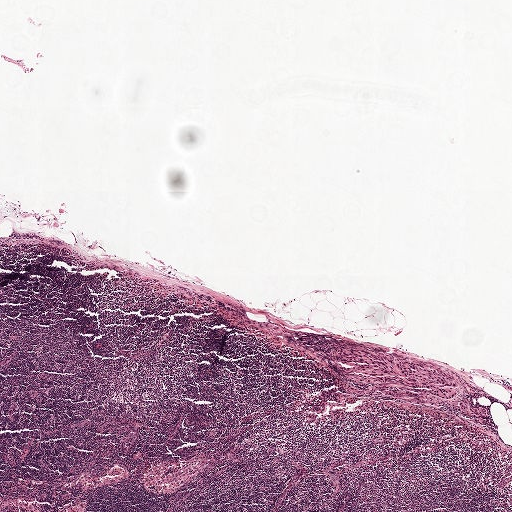
Lymph node section stained with H&E, from a whole-slide image of a breast-cancer sentinel node. Magnification about 2.5×, about 2.0 mm across the frame.
The outlined metastatic tumour's edge, as a closed clockwise path of 14 points: (333, 340), (372, 341), (410, 358), (420, 358), (441, 367), (455, 381), (453, 398), (439, 403), (428, 403), (403, 401), (377, 393), (356, 381), (337, 364), (328, 344).
The annotated tumour makes up under 5% of the crop.